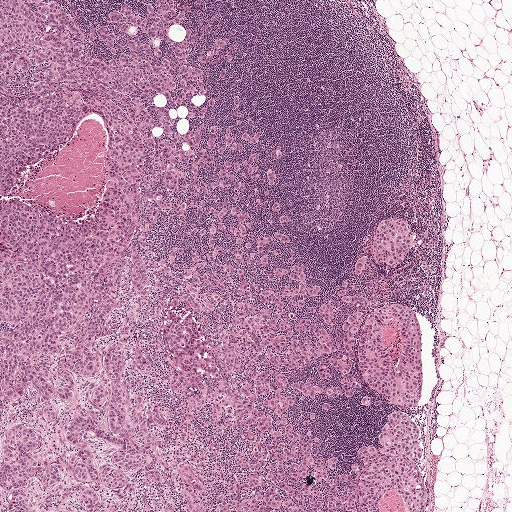
H&E-stained section of a sentinel lymph node (breast cancer), from a whole-slide image, viewed at about 2.5×: the field is about 2.0 mm across.
Outlines of two tumour regions, largest first (closed clockwise paths, crop pixels): region 1: (0, 0), (62, 0), (86, 26), (122, 2), (144, 16), (148, 0), (175, 0), (209, 96), (240, 95), (257, 151), (284, 153), (280, 232), (324, 297), (374, 221), (409, 219), (415, 251), (366, 278), (373, 303), (403, 304), (421, 327), (428, 511), (0, 511); region 2: (221, 39), (225, 42), (225, 49), (219, 60), (215, 62), (207, 62), (202, 60), (200, 57), (202, 54), (208, 51), (212, 50), (215, 47), (216, 42).
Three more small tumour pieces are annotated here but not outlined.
Tumour covers about 65% of the frame.